Question: 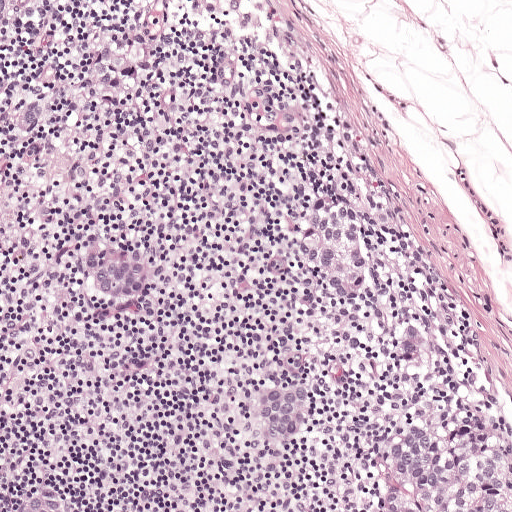
H&E-stained section of a sentinel lymph node (breast cancer), from a whole-slide image, viewed at about 10×: the field is about 0.5 mm across.
Estimate the proportion of this field that is metastatic tumour.

Choices:
 (A) about 5% or less
 (B) about 25% to 45%
 (C) about 50% or more
 (D) none: no tumour is outlined
 (E) about 10% to 20%

Answer: (E) about 10% to 20%
About 15% of the field is tumour.
Eight metastatic tumour regions, each outlined as a closed clockwise path in crop pixels (x, y), largest first: region 1: (454, 375), (498, 396), (511, 416), (511, 511), (361, 511), (368, 496), (353, 450), (356, 401), (404, 380); region 2: (330, 199), (367, 210), (378, 236), (380, 264), (374, 290), (353, 300), (329, 297), (312, 281), (304, 258), (307, 235), (315, 212); region 3: (111, 42), (142, 48), (157, 72), (128, 110), (104, 115), (83, 108), (66, 90), (65, 62), (81, 46); region 4: (310, 367), (326, 385), (318, 406), (299, 426), (278, 436), (252, 440), (232, 428), (236, 405), (253, 386); region 5: (116, 242), (152, 246), (163, 268), (157, 294), (135, 310), (109, 312), (89, 300), (82, 276), (95, 252); region 6: (418, 309), (440, 322), (442, 348), (426, 367), (397, 365), (388, 344), (394, 318), (393, 310); region 7: (0, 0), (67, 0), (53, 20), (34, 32), (6, 44), (0, 44); region 8: (44, 481), (78, 511), (3, 511), (19, 494).